Image:
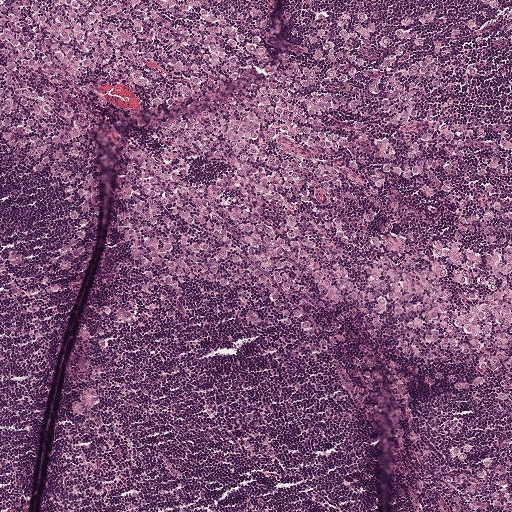
This is a crop of a whole-slide image: an H&E-stained breast-cancer sentinel lymph node section at roughly 5× magnification (the crop spans about 1 mm).
Question:
Where is the metastatic tumour in this field? Give each region's outline as (x, y) pixel points.
Answer:
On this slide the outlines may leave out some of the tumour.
Metastatic tumour outline, simplified to 24 points and listed clockwise in crop pixels (x, y): (0, 0), (220, 0), (274, 20), (511, 1), (511, 386), (473, 351), (368, 317), (290, 339), (237, 290), (132, 275), (115, 228), (130, 131), (252, 96), (290, 22), (264, 21), (237, 74), (144, 106), (90, 78), (127, 123), (88, 124), (94, 191), (61, 272), (56, 184), (2, 149).
The annotated tumour makes up about 50% of the crop.